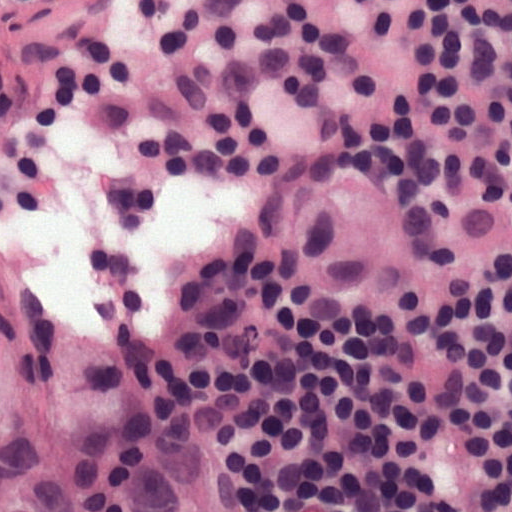
A 0.12-mm field of an H&E-stained sentinel lymph node from a breast-cancer patient (whole-slide image), shown at about 40×.
Outlines of two tumour regions, largest first (closed clockwise paths, crop pixels): region 1: (0, 167), (109, 255), (228, 402), (258, 511), (0, 511); region 2: (315, 174), (387, 177), (445, 237), (427, 325), (332, 325), (276, 267), (298, 182).
About 30% of this field is tumour.